H&E-stained section of a sentinel lymph node (breast cancer), from a whole-slide image, viewed at about 10×: the field is about 0.46 mm across.
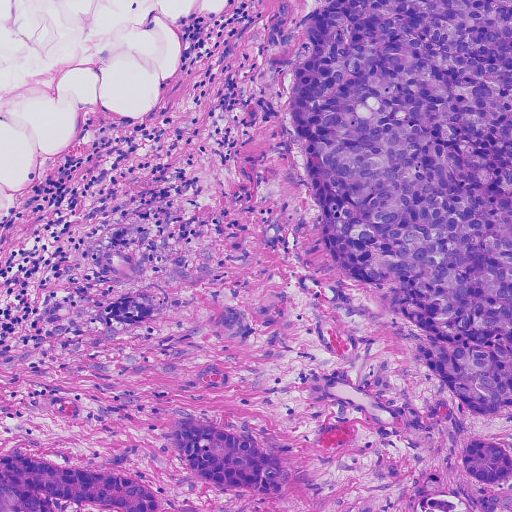
Five metastatic tumour regions, each outlined as a closed clockwise path in crop pixels (x, y), largest first: region 1: (511, 0), (511, 408), (494, 416), (462, 405), (326, 251), (266, 72), (280, 1), (302, 17), (309, 4); region 2: (0, 456), (39, 458), (86, 471), (132, 478), (154, 491), (159, 510), (117, 511), (49, 500), (51, 511), (0, 511); region 3: (180, 417), (198, 418), (215, 424), (268, 448), (282, 458), (292, 474), (285, 490), (266, 494), (230, 490), (196, 476), (172, 450), (169, 432); region 4: (493, 434), (511, 450), (511, 473), (496, 492), (511, 489), (511, 511), (401, 511), (420, 496), (443, 486), (466, 492), (488, 484), (470, 479), (456, 460), (470, 441); region 5: (124, 296), (148, 303), (154, 308), (151, 316), (136, 322), (128, 323), (114, 321), (107, 318), (104, 310), (109, 304).
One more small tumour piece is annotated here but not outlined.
Tumour covers about 35% of the frame.